Question: 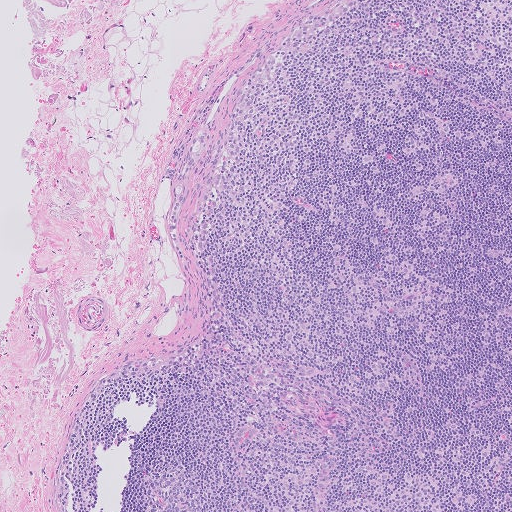
Lymph node section stained with H&E, from a whole-slide image of a breast-cancer sentinel node. Magnification about 5×, about 1.0 mm across the frame.
Roughly what share of this field is metastatic tumour?

Choices:
 (A) about 10% to 20%
 (B) about 5% or less
 (C) none: no tumour is outlined
 (D) about 25% to 45%
 (E) about 50% or more

Answer: (B) about 5% or less
Under 5% of the field is tumour.
The outlined metastatic tumour's edge, as a closed clockwise path of 14 points: (204, 127), (207, 128), (207, 145), (190, 174), (185, 201), (178, 215), (177, 232), (180, 248), (175, 250), (168, 230), (168, 214), (172, 203), (174, 182), (198, 130).